Image:
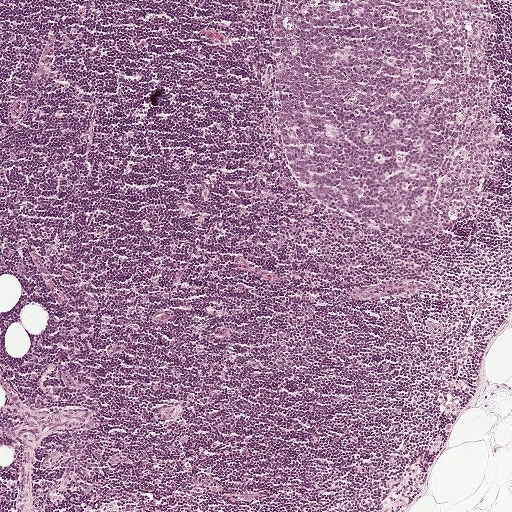
This is a crop of a whole-slide image: an H&E-stained breast-cancer sentinel lymph node section at roughly 5× magnification (the crop spans about 1 mm).
Question:
Is there metastatic carcinoma in this field?
Answer:
No, this field holds no outlined metastasis.